H&E-stained section of a sentinel lymph node (breast cancer), from a whole-slide image, viewed at about 10×: the field is about 0.46 mm across.
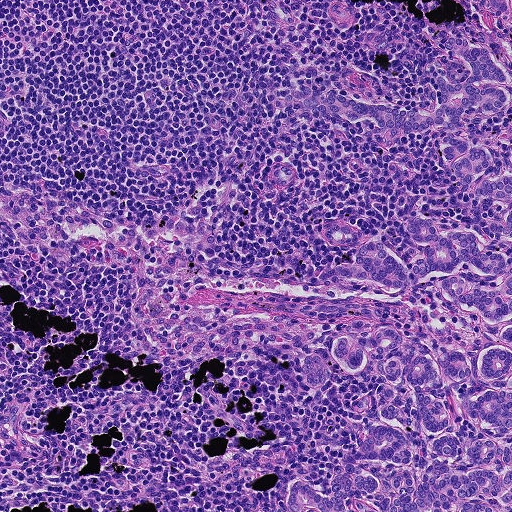
Question: Where is the metastatic tumour in this field?
Answer: Boundaries of two metastatic tumour regions, simplified and listed clockwise, largest first: region 1: (412, 215), (504, 242), (511, 511), (288, 511), (300, 480), (328, 497), (366, 418), (352, 400), (388, 382), (334, 361), (322, 385), (306, 380), (310, 352), (356, 318), (318, 306), (363, 297), (420, 325), (487, 325), (426, 282), (384, 293), (330, 268), (375, 240), (407, 265); region 2: (452, 20), (468, 40), (491, 50), (511, 76), (511, 104), (470, 128), (477, 148), (494, 150), (496, 161), (511, 175), (511, 202), (475, 198), (469, 191), (460, 190), (439, 150), (442, 132), (435, 126), (389, 140), (372, 120), (354, 123), (326, 112), (301, 118), (297, 110), (303, 102), (301, 84), (376, 104), (426, 109), (434, 106), (436, 90), (429, 75), (438, 73), (461, 82), (469, 79), (472, 72), (468, 64), (440, 46), (436, 39), (444, 24).
The annotated tumour makes up about 20% of the crop.